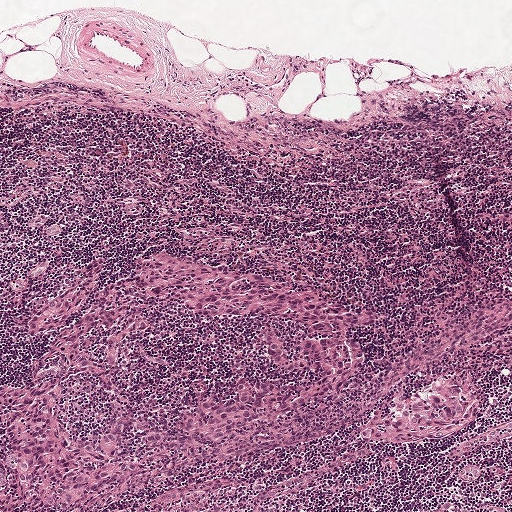
A 1-mm field of an H&E-stained sentinel lymph node from a breast-cancer patient (whole-slide image), shown at about 5×.
Outlines of two tumour regions, largest first (closed clockwise paths, crop pixels): region 1: (156, 239), (292, 281), (370, 311), (371, 321), (354, 321), (362, 368), (320, 400), (98, 495), (0, 511), (0, 384), (25, 380), (42, 340), (24, 324), (97, 259), (99, 285), (119, 280); region 2: (451, 369), (466, 371), (477, 416), (453, 436), (438, 439), (370, 443), (354, 438), (353, 426), (358, 417), (390, 393), (428, 386), (431, 378).
About 25% of this field is tumour.